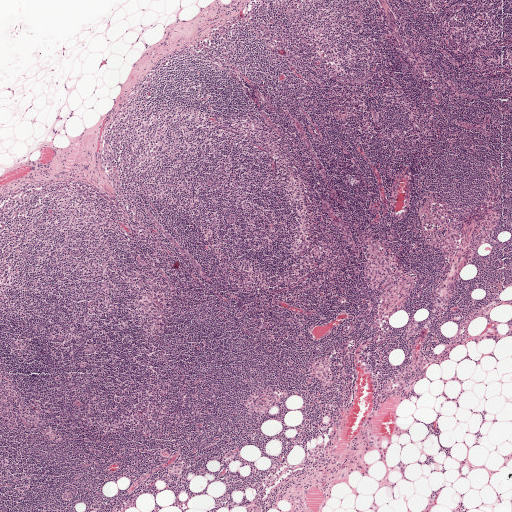
Lymph node section stained with H&E, from a whole-slide image of a breast-cancer sentinel node. Magnification about 2.5×, about 2.0 mm across the frame.